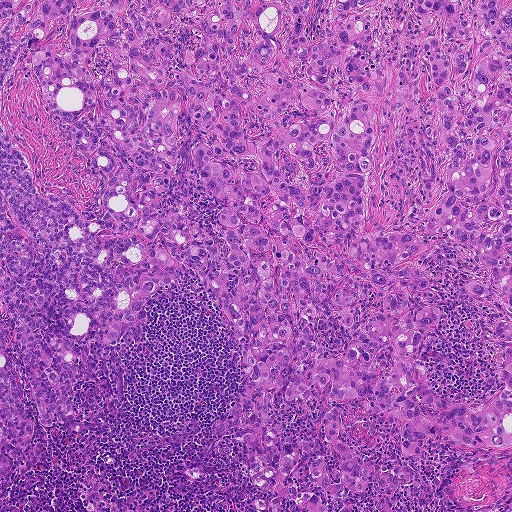
Lymph node section stained with H&E, from a whole-slide image of a breast-cancer sentinel node. Magnification about 5×, about 0.93 mm across the frame.
Question: Where is the metastatic tumour in this field?
Answer: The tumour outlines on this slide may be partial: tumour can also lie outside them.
The outlined metastatic tumour's edge, as a closed clockwise path of 23 points: (0, 0), (511, 0), (511, 448), (402, 457), (406, 420), (338, 403), (337, 437), (432, 497), (328, 496), (330, 382), (290, 402), (287, 366), (270, 410), (328, 511), (262, 511), (211, 428), (250, 372), (183, 264), (91, 349), (69, 434), (12, 336), (44, 451), (2, 476).
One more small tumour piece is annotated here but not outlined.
The annotated tumour makes up about 80% of the crop.